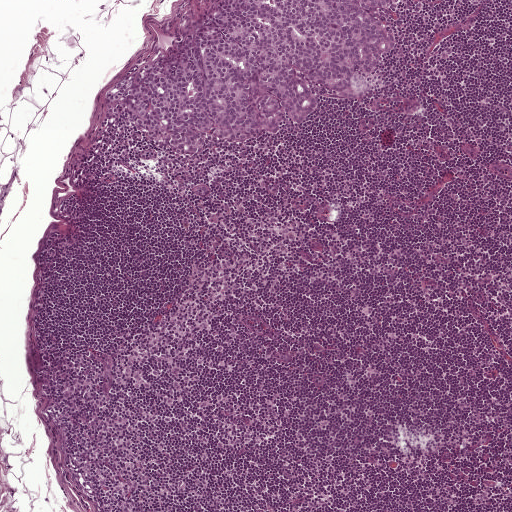
H&E-stained section of a sentinel lymph node (breast cancer), from a whole-slide image, viewed at about 5×: the field is about 1 mm across.
Metastatic tumour outline, simplified to 14 points and listed clockwise in crop pixels (x, y): (215, 0), (399, 0), (399, 9), (392, 54), (368, 98), (322, 106), (279, 137), (224, 144), (202, 158), (172, 157), (130, 128), (106, 127), (104, 92), (172, 48).
About 10% of this field is tumour.